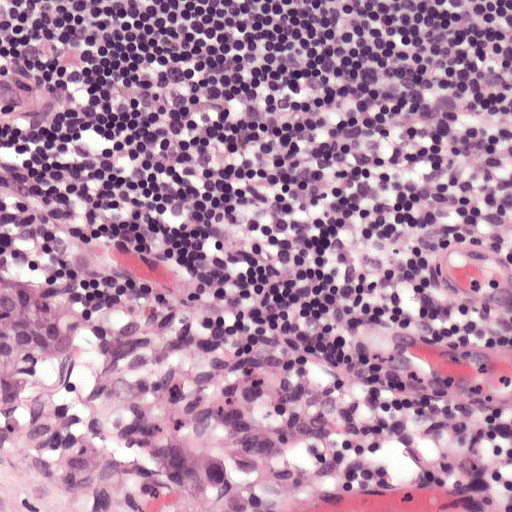
A 0.25-mm field of an H&E-stained sentinel lymph node from a breast-cancer patient (whole-slide image), shown at about 20×.
Two metastatic tumour regions, each outlined as a closed clockwise path in crop pixels (x, y), largest first: region 1: (0, 220), (68, 278), (88, 324), (65, 370), (0, 422); region 2: (214, 504), (239, 511), (159, 511), (165, 506).
About 5% of the image area is annotated as tumour.